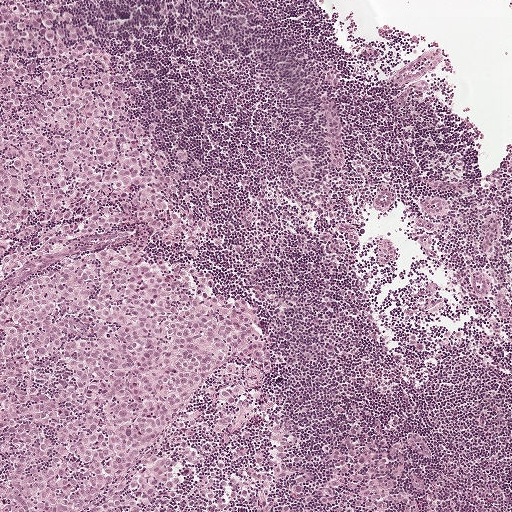
H&E-stained section of a sentinel lymph node (breast cancer), from a whole-slide image, viewed at about 5×: the field is about 1 mm across.
Question: Does this lymph node field contain metastatic tumour?
Answer: Yes.
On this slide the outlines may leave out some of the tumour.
Tumour region outline (a closed clockwise path, crop pixels): (0, 0), (58, 10), (105, 47), (158, 142), (176, 142), (216, 187), (210, 226), (222, 248), (195, 265), (265, 330), (306, 452), (356, 427), (392, 436), (425, 484), (419, 511), (0, 511).
About 45% of the image area is annotated as tumour.